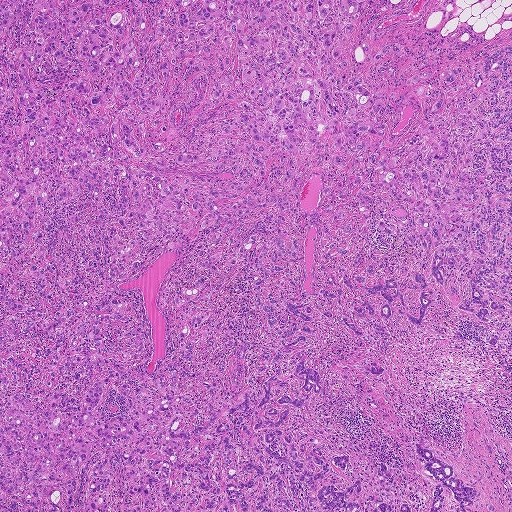
A 1.9-mm field of an H&E-stained sentinel lymph node from a breast-cancer patient (whole-slide image), shown at about 2.5×.
Metastatic tumour is annotated in this field.
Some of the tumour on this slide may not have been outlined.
Boundaries of two metastatic tumour regions, simplified and listed clockwise, largest first: region 1: (0, 0), (143, 0), (166, 36), (173, 0), (372, 0), (343, 54), (365, 19), (412, 48), (367, 54), (384, 104), (511, 42), (511, 320), (492, 346), (506, 311), (437, 286), (362, 343), (378, 375), (319, 318), (344, 400), (288, 423), (412, 511), (0, 511); region 2: (415, 439), (433, 449), (442, 459), (451, 464), (454, 466), (455, 476), (461, 478), (465, 483), (477, 488), (481, 494), (480, 501), (486, 504), (494, 503), (496, 509), (495, 511), (488, 511), (485, 506), (482, 505), (477, 511), (455, 511), (458, 503), (452, 496), (445, 491), (442, 511), (428, 511), (433, 488), (438, 482), (426, 470), (423, 461), (414, 451), (413, 442).
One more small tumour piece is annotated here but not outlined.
About 85% of the image area is annotated as tumour.